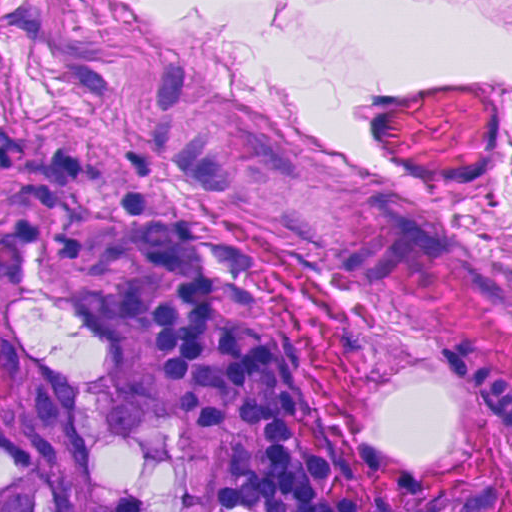
Lymph node section stained with H&E, from a whole-slide image of a breast-cancer sentinel node. Magnification about 40×, about 0.12 mm across the frame.
One metastatic tumour region; its boundary, reduced to 4 corners and listed clockwise: (26, 480), (36, 511), (0, 511), (0, 487).
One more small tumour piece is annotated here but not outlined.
About 5% of this field is tumour.